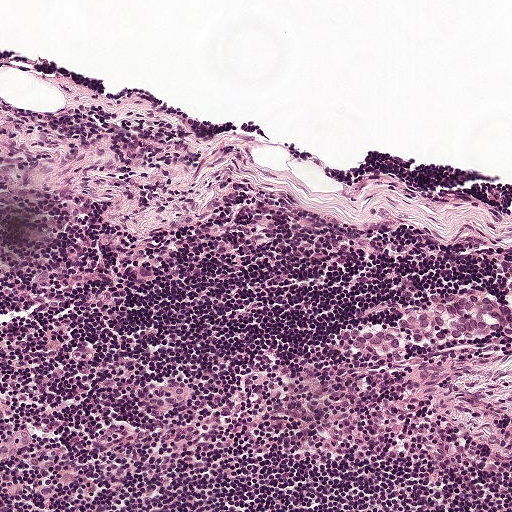
A 0.5-mm field of an H&E-stained sentinel lymph node from a breast-cancer patient (whole-slide image), shown at about 10×.
Metastatic tumour is annotated in this field.
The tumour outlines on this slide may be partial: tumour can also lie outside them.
The outlined metastatic tumour's edge, as a closed clockwise path of 21 points: (511, 281), (511, 334), (494, 329), (446, 344), (409, 344), (391, 355), (383, 355), (374, 348), (350, 349), (342, 336), (341, 331), (352, 325), (392, 322), (410, 306), (425, 302), (434, 292), (454, 294), (483, 289), (505, 300), (509, 298), (507, 282).
The annotated tumour makes up under 5% of the crop.